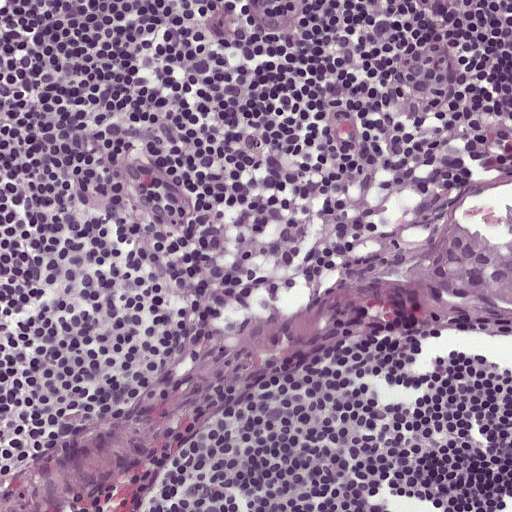
H&E-stained section of a sentinel lymph node (breast cancer), from a whole-slide image, viewed at about 20×: the field is about 0.25 mm across.
Metastatic tumour outline, simplified to 11 points and listed clockwise in crop pixels (x, y): (511, 204), (511, 303), (471, 301), (412, 285), (403, 280), (406, 271), (424, 243), (448, 222), (460, 215), (502, 240), (504, 212).
About 5% of the image area is annotated as tumour.